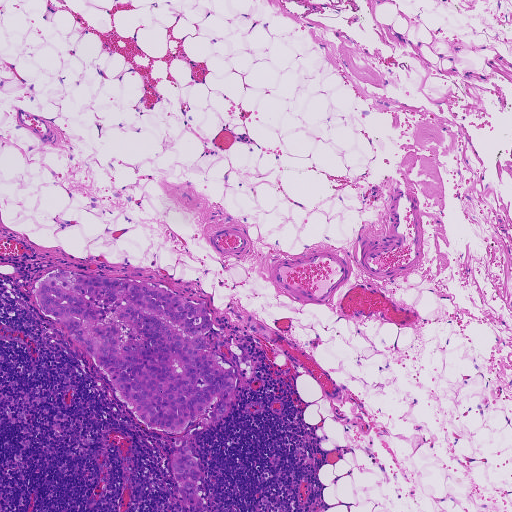
A 0.93-mm field of an H&E-stained sentinel lymph node from a breast-cancer patient (whole-slide image), shown at about 5×.
Boundaries of two metastatic tumour regions, simplified and listed clockwise, largest first: region 1: (59, 268), (149, 284), (204, 303), (213, 322), (201, 351), (214, 353), (234, 376), (224, 417), (211, 423), (210, 408), (190, 421), (182, 433), (155, 431), (137, 420), (35, 298), (37, 280); region 2: (186, 445), (198, 460), (201, 473), (194, 491), (197, 496), (202, 498), (203, 505), (195, 507), (184, 502), (171, 463), (180, 447).
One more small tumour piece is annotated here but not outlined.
The annotated tumour makes up about 10% of the crop.